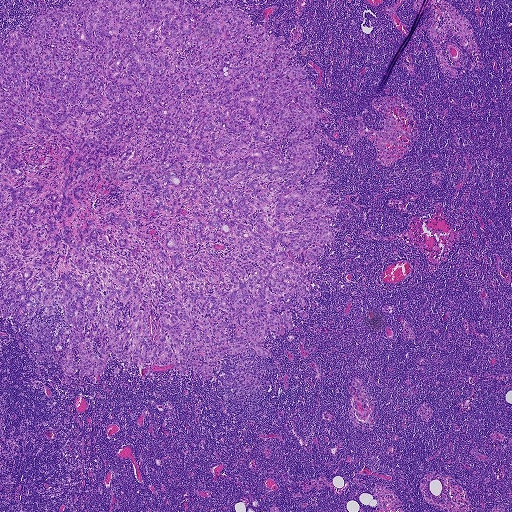
H&E-stained section of a sentinel lymph node (breast cancer), from a whole-slide image, viewed at about 2.5×: the field is about 1.9 mm across.
The outlined metastatic tumour's edge, as a closed clockwise path of 24 points: (69, 2), (231, 3), (307, 67), (303, 141), (325, 157), (295, 187), (324, 168), (316, 209), (348, 211), (323, 216), (308, 317), (288, 309), (263, 344), (277, 364), (226, 354), (202, 382), (115, 377), (110, 358), (66, 384), (61, 358), (18, 344), (27, 317), (0, 318), (0, 39).
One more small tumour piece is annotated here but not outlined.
About 40% of this field is tumour.